Image:
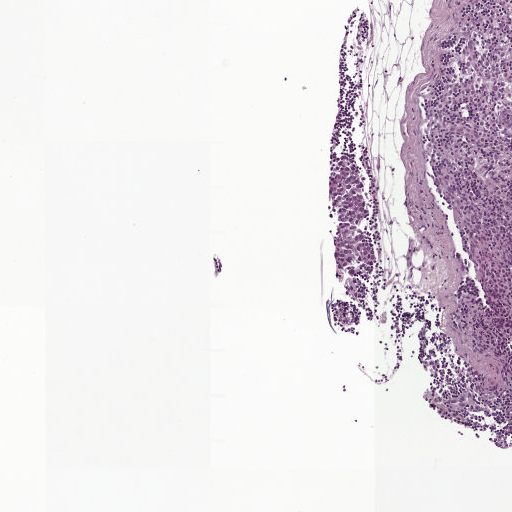
This is a crop of a whole-slide image: an H&E-stained breast-cancer sentinel lymph node section at roughly 5× magnification (the crop spans about 1 mm).
Question:
Trace the edge of each tumour region in this crop, as (x, y) pixel points.
Answer:
The outlined metastatic tumour's edge, as a closed clockwise path of 23 points: (349, 152), (355, 156), (362, 166), (365, 178), (364, 191), (370, 215), (363, 225), (363, 230), (371, 239), (376, 250), (376, 264), (358, 281), (360, 299), (353, 300), (345, 297), (346, 275), (331, 262), (329, 238), (334, 225), (330, 220), (327, 175), (328, 163), (336, 153).
The annotated tumour makes up under 5% of the crop.